Question: 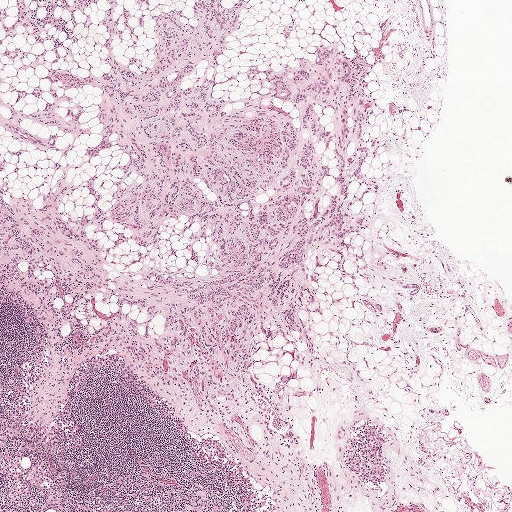
A 2.0-mm field of an H&E-stained sentinel lymph node from a breast-cancer patient (whole-slide image), shown at about 2.5×.
What fraction of the image area is metastatic tumour?

Choices:
 (A) about 50% or more
 (B) about 10% to 20%
 (C) about 5% or less
 (D) about 25% to 45%
 (E) none: no tumour is outlined

Answer: (D) about 25% to 45%
Boundaries of five metastatic tumour regions, simplified and listed clockwise, largest first: region 1: (105, 0), (125, 6), (139, 36), (117, 60), (152, 67), (152, 16), (244, 0), (222, 113), (252, 65), (319, 44), (359, 65), (365, 223), (306, 262), (326, 319), (192, 385), (114, 356), (69, 375), (0, 273), (0, 101), (108, 73); region 2: (13, 0), (97, 2), (86, 9), (92, 19), (86, 30), (81, 10), (75, 11), (74, 26), (61, 7), (55, 7), (54, 15), (66, 21), (78, 37), (77, 44), (69, 52), (66, 62), (64, 49), (58, 47), (59, 59), (55, 64), (52, 63), (56, 53), (49, 50), (44, 67), (32, 70), (27, 66), (44, 47), (25, 36), (24, 25), (16, 29), (12, 38), (6, 37), (0, 7), (7, 8), (4, 25), (13, 26), (19, 12); region 3: (0, 39), (10, 50), (14, 50), (16, 46), (26, 50), (27, 54), (24, 58), (16, 57), (11, 59), (6, 59), (1, 56), (2, 54), (4, 49), (4, 46), (4, 45), (0, 45); region 4: (286, 25), (292, 26), (292, 31), (289, 34), (291, 37), (286, 40), (284, 40), (283, 36), (280, 33); region 5: (142, 14), (144, 14), (145, 14), (145, 16), (143, 19), (144, 27), (140, 29), (138, 29), (138, 23), (137, 17).
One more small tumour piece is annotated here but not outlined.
About 40% of the field is tumour.